A 1-mm field of an H&E-stained sentinel lymph node from a breast-cancer patient (whole-slide image), shown at about 5×.
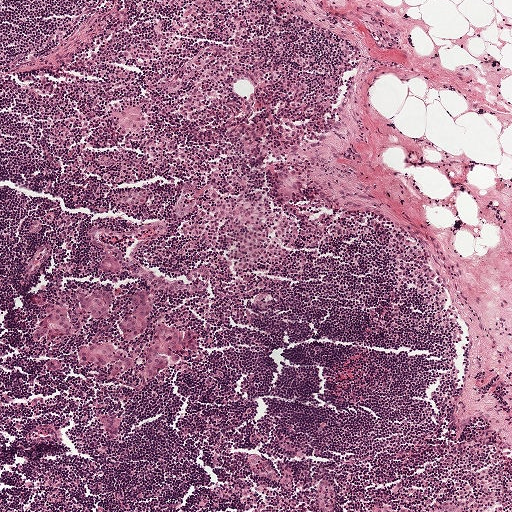
This field holds annotated metastatic tumour.
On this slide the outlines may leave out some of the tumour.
Boundaries of seven metastatic tumour regions, simplified and listed clockwise, largest first: region 1: (174, 324), (191, 330), (195, 333), (197, 344), (192, 353), (186, 353), (179, 348), (173, 349), (171, 354), (179, 356), (182, 362), (164, 370), (152, 379), (147, 379), (143, 377), (142, 374), (144, 357), (152, 336), (158, 327); region 2: (143, 287), (150, 290), (152, 315), (141, 336), (134, 341), (125, 341), (117, 334), (118, 324), (122, 311), (135, 291); region 3: (95, 344), (111, 344), (136, 358), (141, 363), (140, 367), (136, 371), (124, 372), (115, 376), (112, 372), (116, 363), (104, 368), (88, 365), (79, 358), (81, 346); region 4: (62, 300), (69, 302), (74, 318), (74, 337), (55, 337), (40, 342), (33, 342), (30, 340), (33, 329), (51, 313), (56, 302); region 5: (104, 286), (113, 291), (111, 317), (94, 320), (84, 314), (74, 298), (75, 287), (81, 290); region 6: (103, 416), (114, 416), (121, 419), (120, 434), (117, 439), (112, 439), (107, 437), (99, 421), (100, 418); region 7: (54, 358), (60, 363), (61, 363), (61, 369), (61, 371), (59, 371), (51, 370), (49, 366), (44, 364), (44, 362).
About 5% of the image area is annotated as tumour.